Lymph node section stained with H&E, from a whole-slide image of a breast-cancer sentinel node. Magnification about 10×, about 0.5 mm across the frame.
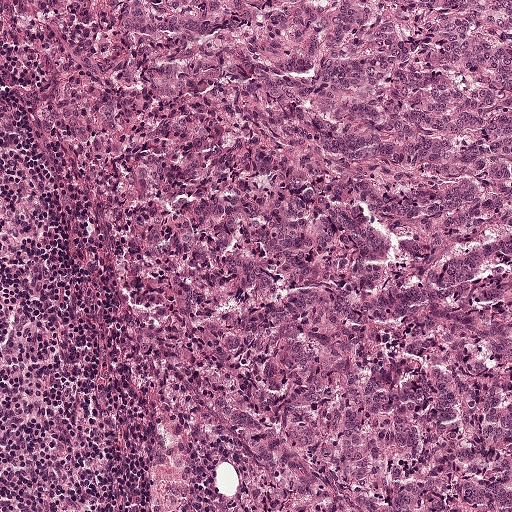
Tumour region outline (a closed clockwise path, crop pixels): (511, 0), (511, 511), (230, 511), (138, 349), (52, 90), (6, 3).
About 80% of the image area is annotated as tumour.